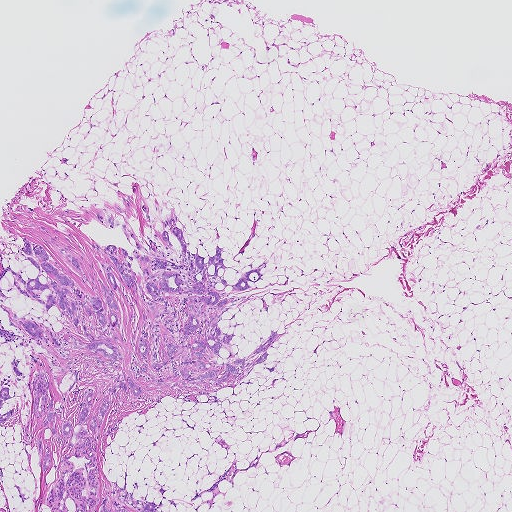
H&E-stained section of a sentinel lymph node (breast cancer), from a whole-slide image, viewed at about 2.5×: the field is about 1.9 mm across.
Outlines of five tumour regions, largest first (closed clockwise paths, crop pixels): region 1: (96, 213), (123, 223), (144, 249), (178, 263), (177, 238), (170, 232), (169, 247), (161, 236), (178, 216), (205, 263), (224, 246), (230, 285), (268, 263), (252, 288), (226, 287), (232, 297), (245, 297), (216, 322), (220, 337), (234, 336), (217, 360), (245, 356), (273, 328), (281, 334), (264, 363), (273, 370), (257, 364), (216, 385), (183, 383), (176, 362), (141, 372), (141, 298), (95, 243), (116, 246), (120, 262), (118, 247), (128, 251), (141, 288), (144, 276), (120, 225); region 2: (37, 370), (51, 375), (48, 391), (60, 416), (59, 432), (68, 420), (76, 423), (89, 386), (95, 394), (87, 425), (117, 381), (130, 377), (142, 390), (135, 397), (128, 384), (128, 391), (118, 388), (97, 433), (99, 507), (106, 498), (108, 509), (117, 509), (51, 511), (43, 504), (47, 488), (38, 462), (38, 434), (56, 464), (61, 448), (48, 422), (41, 426), (45, 415), (32, 414), (30, 379); region 3: (23, 237), (44, 248), (46, 262), (74, 283), (66, 287), (72, 294), (84, 300), (97, 296), (57, 247), (71, 253), (104, 304), (96, 274), (107, 287), (98, 261), (103, 259), (116, 282), (119, 344), (114, 343), (122, 359), (59, 349), (50, 338), (32, 337), (13, 311), (21, 320), (43, 322), (64, 346), (90, 343), (76, 333), (80, 324), (77, 330), (56, 306), (47, 313), (44, 303), (17, 291), (14, 274), (28, 280), (37, 274), (21, 247); region 4: (125, 490), (128, 492), (132, 493), (132, 496), (134, 499), (138, 501), (140, 500), (144, 502), (152, 501), (155, 503), (157, 506), (157, 510), (157, 511), (136, 511), (132, 508), (126, 503), (124, 500), (123, 496); region 5: (8, 387), (9, 394), (12, 396), (14, 391), (15, 397), (6, 400), (0, 409), (0, 390), (1, 388).
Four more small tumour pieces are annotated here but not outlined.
Tumour covers about 10% of the frame.